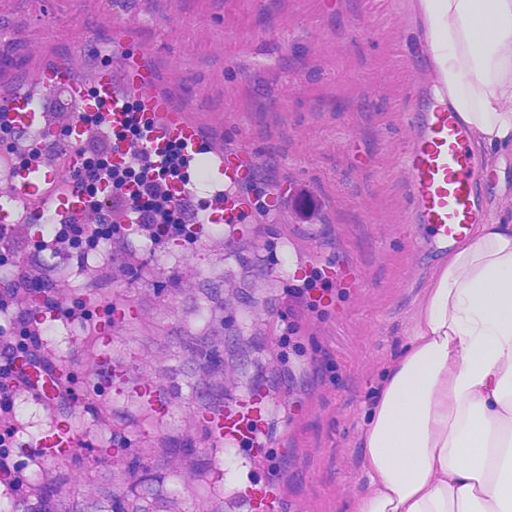
H&E-stained section of a sentinel lymph node (breast cancer), from a whole-slide image, viewed at about 20×: the field is about 0.23 mm across.
Metastatic tumour outline, simplified to 12 points and listed clockwise in crop pixels (x, y): (270, 216), (294, 236), (298, 298), (264, 386), (226, 438), (235, 511), (0, 511), (14, 461), (4, 433), (46, 319), (142, 234), (236, 233).
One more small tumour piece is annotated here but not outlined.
The annotated tumour makes up about 25% of the crop.